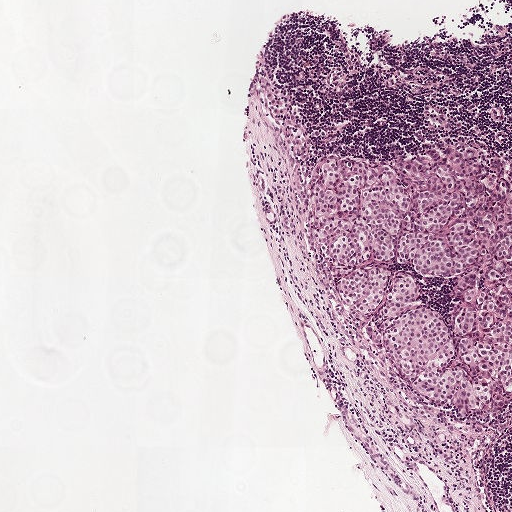
Lymph node section stained with H&E, from a whole-slide image of a breast-cancer sentinel node. Magnification about 5×, about 1 mm across the frame.
Tumour region outline (a closed clockwise path, crop pixels): (455, 135), (491, 146), (511, 171), (511, 410), (488, 417), (422, 412), (358, 333), (326, 282), (300, 202), (307, 170), (339, 150), (391, 159).
Tumour covers about 15% of the frame.